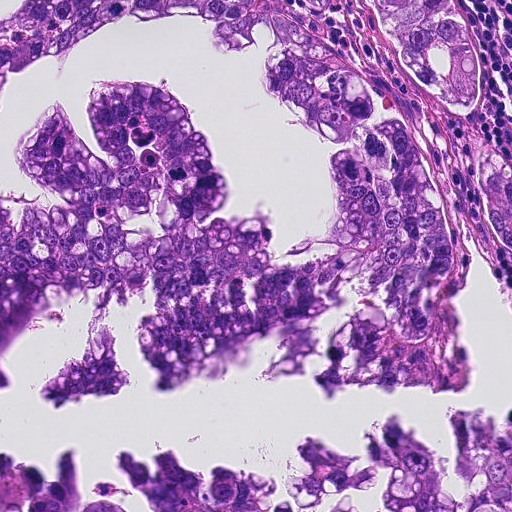
This is a crop of a whole-slide image: an H&E-stained breast-cancer sentinel lymph node section at roughly 20× magnification (the crop spans about 0.23 mm).
Boundaries of three metastatic tumour regions, simplified and listed clockwise, largest first: region 1: (18, 0), (335, 0), (316, 24), (398, 118), (454, 226), (465, 384), (426, 396), (348, 382), (284, 336), (150, 374), (136, 320), (156, 290), (112, 304), (126, 383), (50, 407), (33, 398), (88, 340), (100, 292), (28, 328), (2, 359), (14, 391), (0, 393), (6, 18); region 2: (511, 437), (511, 511), (149, 511), (123, 480), (162, 468), (310, 468), (386, 448); region 3: (2, 448), (24, 464), (62, 475), (98, 496), (117, 511), (0, 511), (0, 451).
Tumour covers about 65% of the frame.